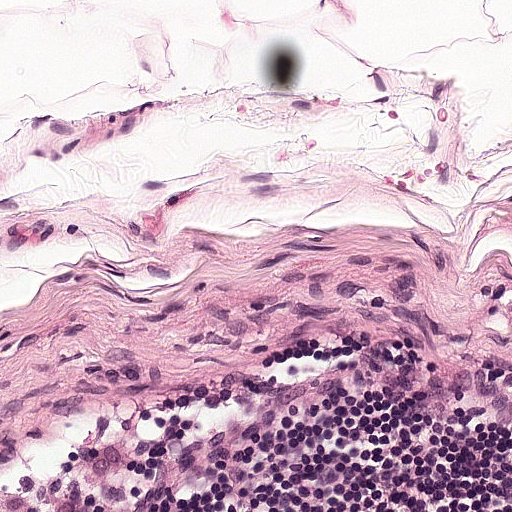
This is a crop of a whole-slide image: an H&E-stained breast-cancer sentinel lymph node section at roughly 20× magnification (the crop spans about 0.25 mm).